Question: 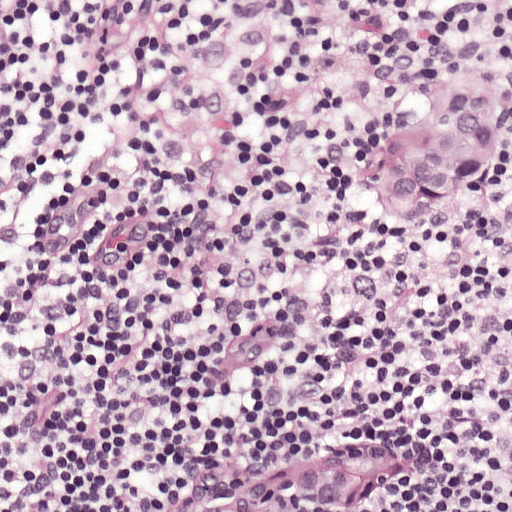
At roughly what magnification is this field shown?

Choices:
 (A) about 5×
 (B) about 20×
 (C) about 2.5×
 (D) about 10×
 (E) about 40×

Answer: (B) about 20×
Lymph node section stained with H&E, from a whole-slide image of a breast-cancer sentinel node. Magnification about 20×, about 0.25 mm across the frame.
One metastatic tumour region; its boundary, reduced to 9 corners and listed clockwise: (464, 52), (511, 74), (511, 156), (446, 210), (387, 222), (338, 190), (343, 142), (380, 100), (415, 65).
About 10% of this field is tumour.